Lymph node section stained with H&E, from a whole-slide image of a breast-cancer sentinel node. Magnification about 20×, about 0.26 mm across the frame.
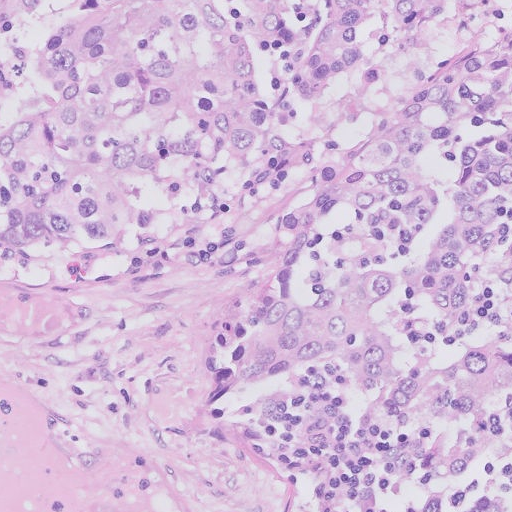
Metastatic tumour outline, simplified to 16 points and listed clockwise in crop pixels (x, y): (0, 0), (511, 0), (511, 511), (297, 511), (284, 490), (242, 470), (214, 424), (232, 326), (314, 194), (402, 131), (422, 84), (266, 196), (166, 249), (106, 265), (32, 259), (0, 241).
Tumour covers about 75% of the frame.